H&E-stained section of a sentinel lymph node (breast cancer), from a whole-slide image, viewed at about 40×: the field is about 0.12 mm across.
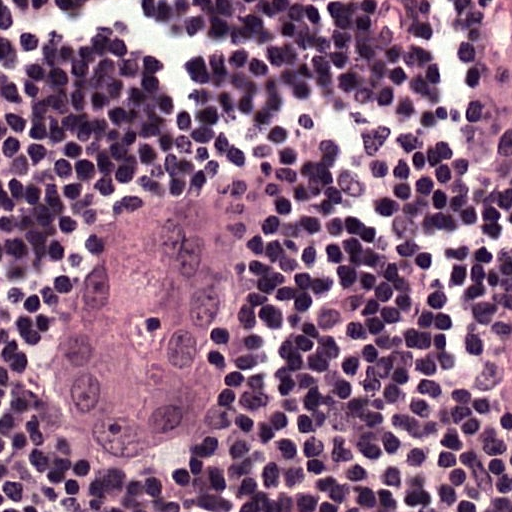
Metastatic tumour is annotated in this field.
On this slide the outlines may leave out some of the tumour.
Boundaries of three metastatic tumour regions, simplified and listed clockwise, largest first: region 1: (187, 176), (247, 219), (247, 262), (223, 373), (205, 394), (194, 444), (160, 468), (126, 468), (82, 453), (44, 373), (55, 305), (126, 189); region 2: (461, 0), (511, 0), (511, 179), (497, 172), (495, 154), (479, 120), (468, 107), (458, 80), (458, 57), (463, 46); region 3: (511, 296), (511, 402), (508, 399), (505, 399), (500, 393), (497, 393), (497, 388), (492, 386), (492, 380), (495, 380), (495, 354), (497, 354), (497, 336), (503, 325).
The annotated tumour makes up about 20% of the crop.